Question: 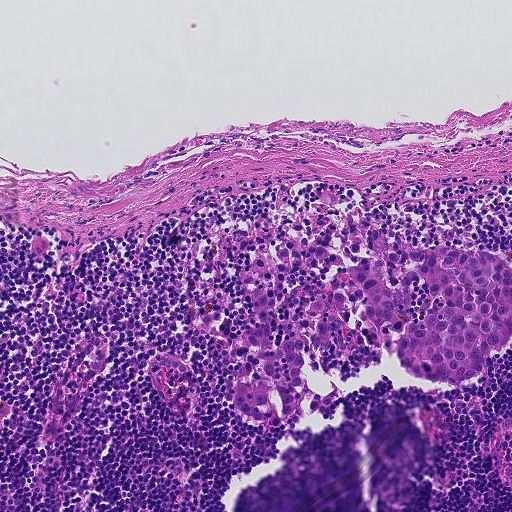
H&E-stained section of a sentinel lymph node (breast cancer), from a whole-slide image, viewed at about 10×: the field is about 0.46 mm across.
About how much of this crop is taken up by metastatic carcinoma?

Choices:
 (A) about 50% or more
 (B) about 25% to 45%
 (C) none: no tumour is outlined
 (D) about 5% or less
 (E) about 10% to 20%

Answer: (E) about 10% to 20%
About 10% of the field is tumour.
Tumour region outline (a closed clockwise path, crop pixels): (378, 233), (395, 252), (507, 260), (511, 334), (482, 372), (460, 386), (399, 366), (388, 350), (302, 352), (313, 391), (336, 393), (326, 416), (279, 426), (242, 416), (232, 394), (254, 313), (248, 288), (268, 297), (275, 347), (327, 281), (311, 252), (370, 252), (366, 234).